Image:
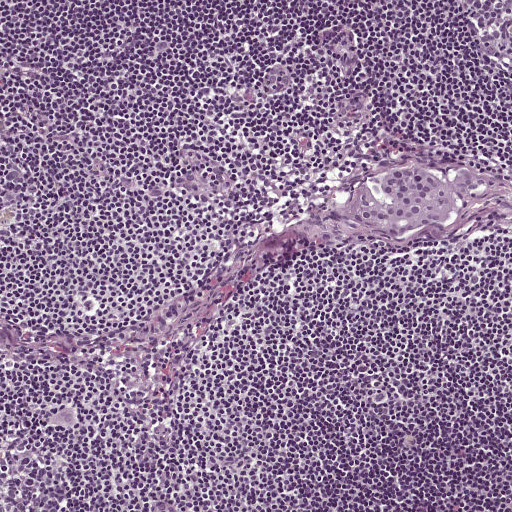
H&E-stained section of a sentinel lymph node (breast cancer), from a whole-slide image, viewed at about 10×: the field is about 0.5 mm across.
Question:
Trace the edge of each tumour region in this crop, as (x, y) pixel points.
Answer:
One metastatic tumour region; its boundary, reduced to 13 corners and listed clockwise: (400, 168), (437, 173), (468, 168), (494, 179), (497, 187), (476, 204), (455, 214), (449, 227), (419, 229), (392, 240), (326, 218), (327, 212), (365, 180).
About 5% of the image area is annotated as tumour.